Question: 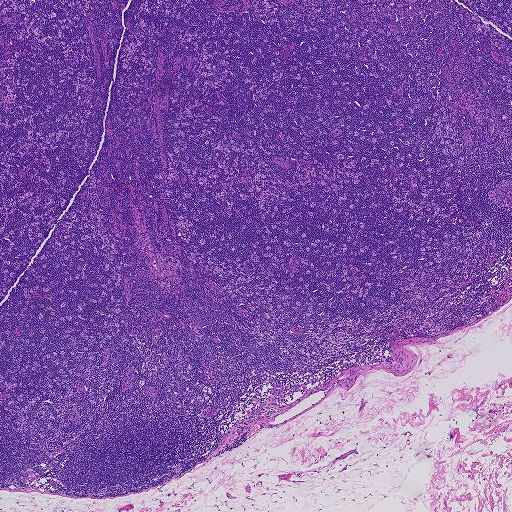
About what magnification does this crop show?

Choices:
 (A) about 20×
 (B) about 5×
 (C) about 2.5×
 (D) about 10×
 (E) about 40×

Answer: (C) about 2.5×
H&E-stained section of a sentinel lymph node (breast cancer), from a whole-slide image, viewed at about 2.5×: the field is about 1.9 mm across.